Question: 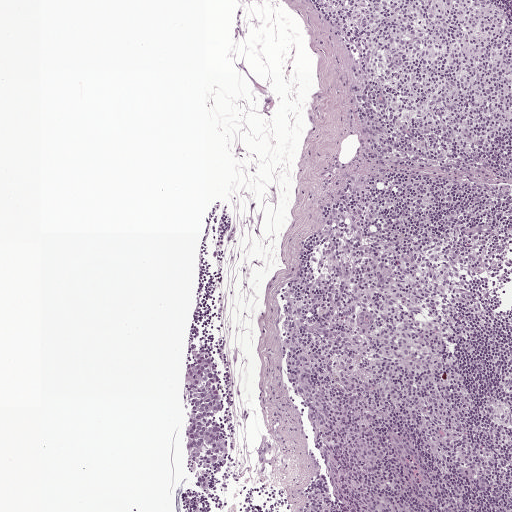
About what magnification does this crop show?

Choices:
 (A) about 20×
 (B) about 5×
 (C) about 40×
 (D) about 10×
 (E) about 2.5×

Answer: (B) about 5×
Lymph node section stained with H&E, from a whole-slide image of a breast-cancer sentinel node. Magnification about 5×, about 1 mm across the frame.
Metastatic tumour outline, simplified to 19 points and listed clockwise in crop pixels (x, y): (200, 346), (210, 351), (217, 364), (220, 387), (224, 396), (223, 407), (214, 413), (225, 444), (225, 455), (211, 473), (210, 484), (202, 491), (188, 459), (183, 435), (188, 412), (182, 379), (183, 368), (193, 362), (191, 352).
Under 5% of this field is tumour.